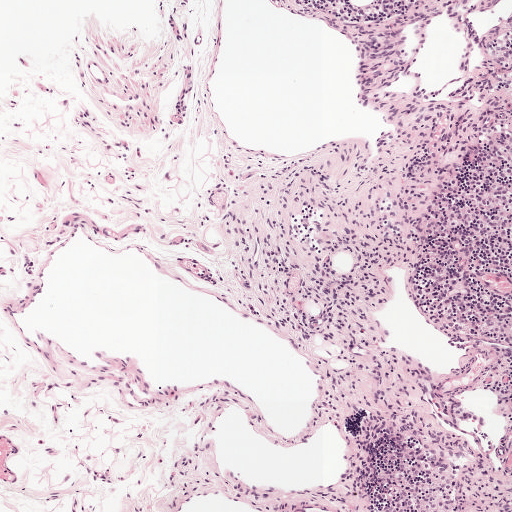
H&E-stained section of a sentinel lymph node (breast cancer), from a whole-slide image, viewed at about 5×: the field is about 1 mm across.